Image:
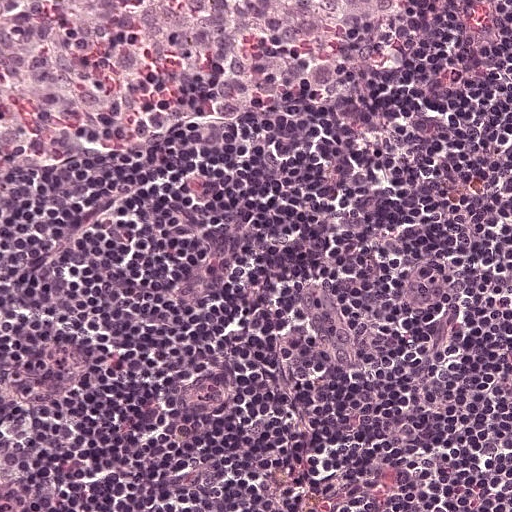
This is a crop of a whole-slide image: an H&E-stained breast-cancer sentinel lymph node section at roughly 20× magnification (the crop spans about 0.25 mm).
Question:
Is any metastatic breast cancer visible in this crop?
Answer:
No. No metastatic tumour is outlined in this field.